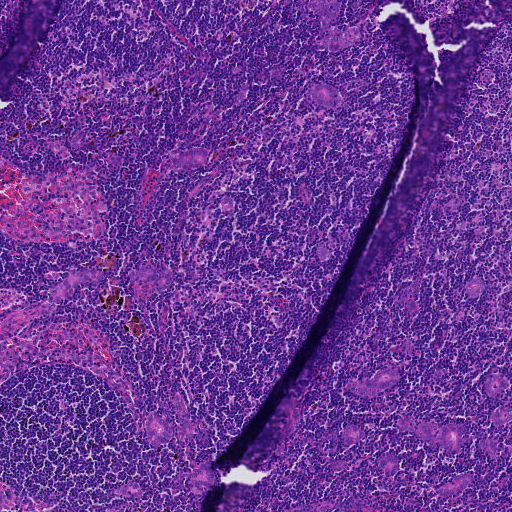
This is a crop of a whole-slide image: an H&E-stained breast-cancer sentinel lymph node section at roughly 5× magnification (the crop spans about 0.93 mm).
Outlines of the eight largest metastatic tumour regions, each a closed clockwise path in crop pixels (x, y), largest first: region 1: (312, 0), (337, 0), (340, 4), (340, 9), (330, 26), (339, 29), (340, 34), (357, 24), (360, 29), (360, 39), (352, 45), (338, 51), (324, 50), (320, 46), (320, 41), (332, 31), (327, 28), (323, 30), (317, 16), (309, 9), (308, 4); region 2: (412, 415), (417, 425), (428, 422), (440, 426), (455, 423), (464, 426), (465, 431), (460, 452), (450, 452), (435, 444), (430, 446), (426, 444), (414, 433), (403, 429), (399, 426), (398, 421), (402, 417); region 3: (86, 268), (101, 271), (103, 275), (102, 280), (95, 287), (86, 283), (68, 298), (59, 301), (54, 301), (48, 293), (50, 288), (66, 278), (71, 269), (82, 270); region 4: (386, 367), (396, 370), (399, 375), (399, 380), (395, 384), (368, 399), (363, 398), (350, 390), (348, 385), (349, 380), (370, 380), (381, 369); region 5: (147, 264), (156, 268), (166, 267), (170, 270), (171, 275), (170, 285), (166, 289), (157, 292), (142, 284), (133, 287), (130, 278), (130, 273), (134, 270), (139, 269); region 6: (204, 148), (209, 151), (208, 161), (195, 168), (173, 171), (167, 161), (169, 151), (174, 149), (184, 151); region 7: (151, 412), (165, 418), (171, 431), (170, 440), (162, 446), (152, 447), (146, 433), (144, 424), (147, 414); region 8: (322, 83), (332, 86), (343, 96), (343, 101), (340, 105), (329, 107), (314, 102), (308, 95), (309, 90).
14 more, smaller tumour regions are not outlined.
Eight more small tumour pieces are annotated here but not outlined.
Tumour covers about 5% of the frame.